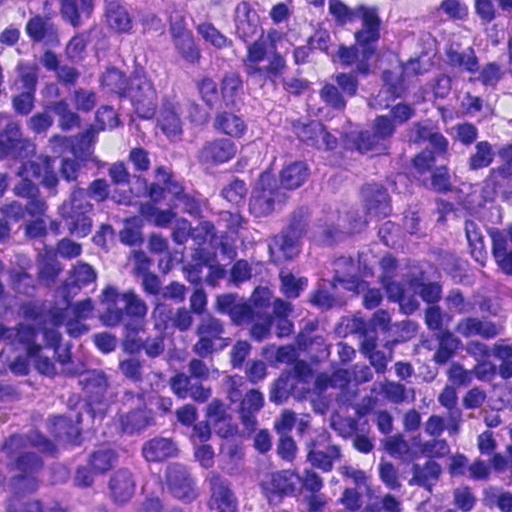
Lymph node section stained with H&E, from a whole-slide image of a breast-cancer sentinel node. Magnification about 40×, about 0.12 mm across the frame.
Two metastatic tumour regions, each outlined as a closed clockwise path in crop pixels (x, y), largest first: region 1: (112, 0), (254, 0), (268, 15), (249, 61), (258, 109), (307, 107), (355, 124), (387, 161), (474, 214), (503, 255), (505, 281), (488, 297), (436, 289), (393, 266), (317, 275), (270, 256), (258, 234), (193, 196), (58, 60), (62, 35); region 2: (154, 364), (167, 376), (179, 425), (193, 437), (244, 437), (256, 455), (304, 474), (300, 511), (0, 511), (0, 372), (27, 378), (31, 405), (74, 373), (101, 369), (124, 380).
About 35% of this field is tumour.